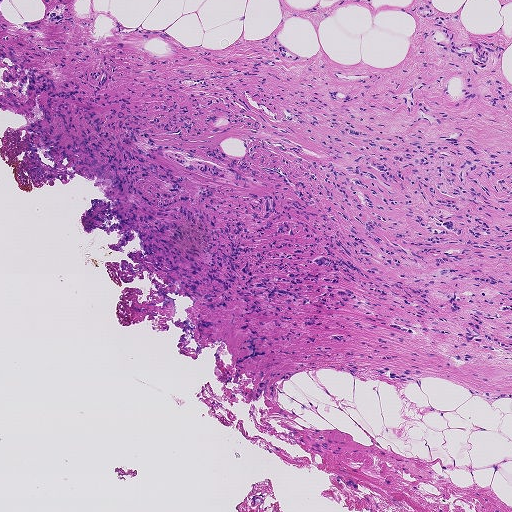
H&E-stained section of a sentinel lymph node (breast cancer), from a whole-slide image, viewed at about 5×: the field is about 0.93 mm across.
One metastatic tumour region; its boundary, reduced to 24 corners and listed clockwise: (426, 0), (490, 41), (511, 94), (511, 364), (346, 344), (234, 367), (243, 312), (198, 311), (138, 234), (124, 253), (106, 244), (117, 232), (87, 236), (79, 214), (106, 198), (37, 157), (36, 110), (0, 76), (6, 38), (146, 29), (221, 51), (271, 36), (303, 61), (393, 70).
About 50% of this field is tumour.